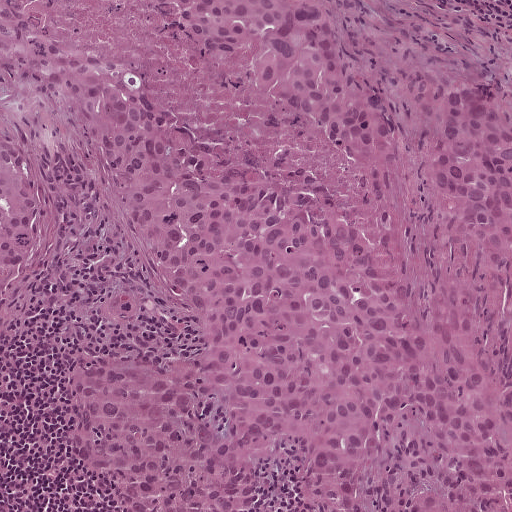
Lymph node section stained with H&E, from a whole-slide image of a breast-cancer sentinel node. Magnification about 10×, about 0.5 mm across the frame.
The outlined metastatic tumour's edge, as a closed clockwise path of 18 points: (0, 0), (333, 0), (511, 92), (511, 511), (281, 511), (289, 444), (267, 458), (263, 511), (99, 511), (74, 472), (73, 368), (105, 356), (174, 357), (200, 333), (142, 248), (56, 190), (22, 310), (0, 324).
About 85% of the image area is annotated as tumour.